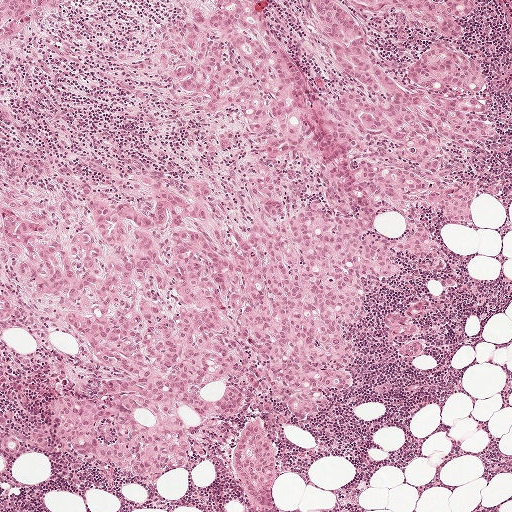
A 1-mm field of an H&E-stained sentinel lymph node from a breast-cancer patient (whole-slide image), shown at about 5×.
This field holds annotated metastatic tumour.
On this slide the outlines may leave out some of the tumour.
Outlines of two tumour regions, largest first (closed clockwise paths, crop pixels): region 1: (92, 178), (144, 203), (159, 187), (188, 195), (229, 238), (303, 205), (333, 217), (366, 283), (346, 331), (353, 384), (317, 425), (243, 386), (228, 413), (186, 437), (177, 476), (102, 474), (52, 418), (90, 377), (90, 349), (24, 303), (3, 205), (35, 191), (66, 197); region 2: (342, 0), (393, 0), (393, 1), (390, 6), (381, 11), (365, 11), (358, 10), (347, 2).
The annotated tumour makes up about 30% of the crop.